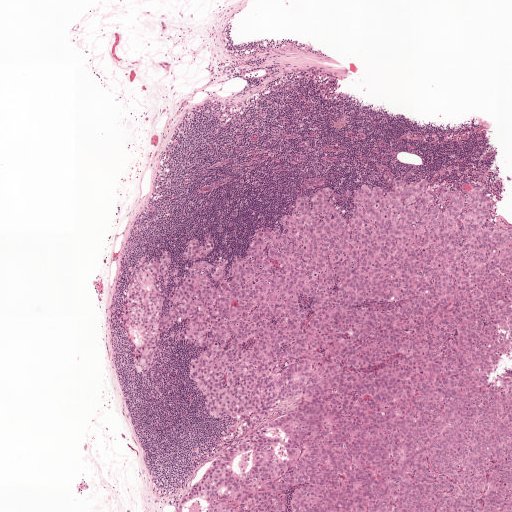
H&E-stained section of a sentinel lymph node (breast cancer), from a whole-slide image, viewed at about 2.5×: the field is about 2.0 mm across.
One metastatic tumour region; its boundary, reduced to 23 corners and listed clockwise: (486, 183), (511, 214), (500, 365), (511, 511), (177, 511), (235, 422), (216, 422), (190, 386), (204, 349), (173, 338), (188, 322), (136, 372), (120, 311), (129, 263), (165, 250), (182, 276), (192, 238), (218, 242), (212, 261), (231, 256), (322, 187), (348, 223), (347, 189).
About 40% of the image area is annotated as tumour.